Question: 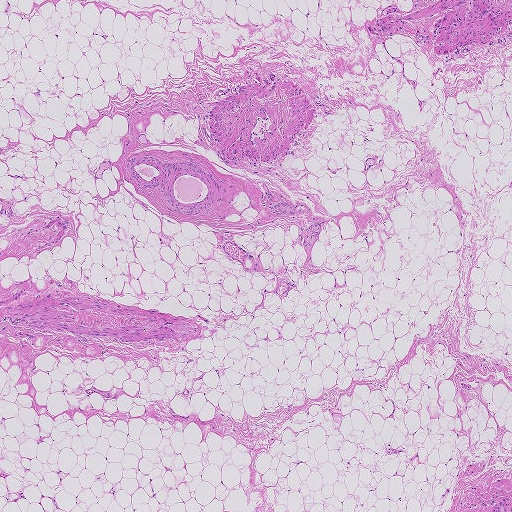
A 1.9-mm field of an H&E-stained sentinel lymph node from a breast-cancer patient (whole-slide image), shown at about 2.5×.
Roughly what share of this field is metastatic tumour?

Choices:
 (A) about 50% or more
 (B) about 10% to 20%
 (C) about 25% to 45%
 (D) about 5% or less
 (E) none: no tumour is outlined

Answer: (E) none: no tumour is outlined
No metastatic tumour is outlined in this field.